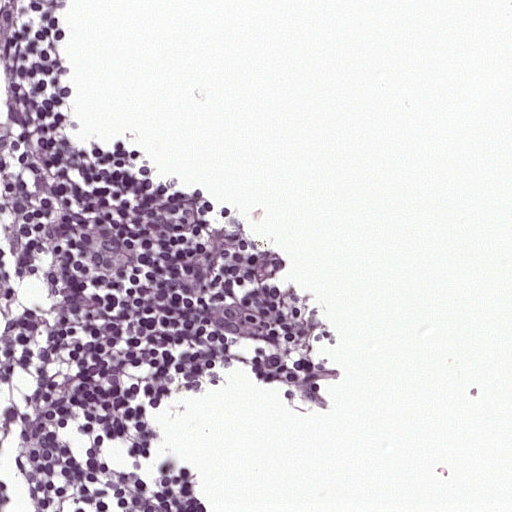
This is a crop of a whole-slide image: an H&E-stained breast-cancer sentinel lymph node section at roughly 20× magnification (the crop spans about 0.25 mm).